Question: 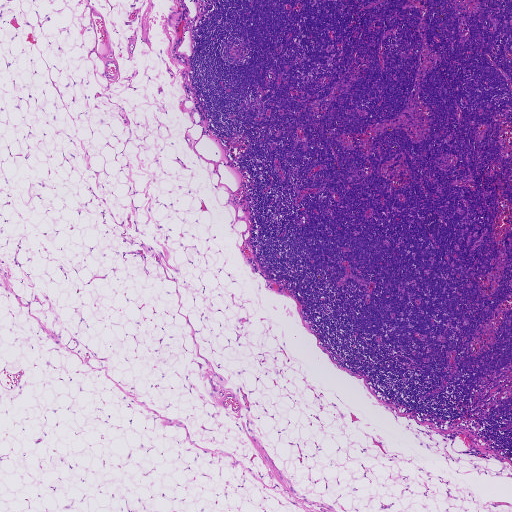
At roughly what magnification is this field shown?

Choices:
 (A) about 2.5×
 (B) about 5×
 (C) about 10×
 (D) about 40×
 (E) about 20×

Answer: (A) about 2.5×
Lymph node section stained with H&E, from a whole-slide image of a breast-cancer sentinel node. Magnification about 2.5×, about 1.9 mm across the frame.